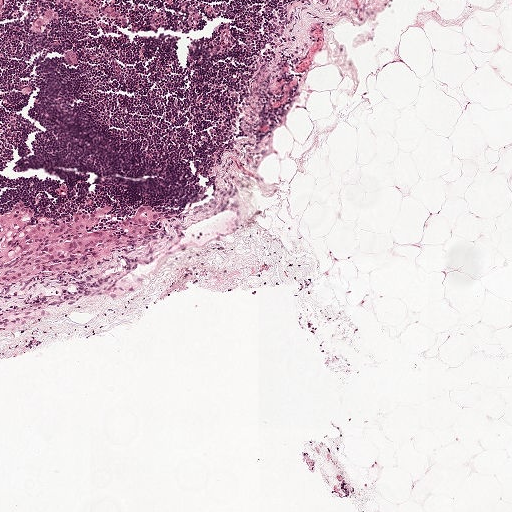
Lymph node section stained with H&E, from a whole-slide image of a breast-cancer sentinel node. Magnification about 5×, about 1 mm across the frame.
This field holds annotated metastatic tumour.
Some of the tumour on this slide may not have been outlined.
Metastatic tumour outline, simplified to 13 points and listed clockwise in crop pixels (x, y): (25, 199), (39, 217), (79, 212), (99, 204), (124, 215), (143, 202), (153, 203), (156, 207), (160, 226), (134, 243), (82, 264), (1, 283), (0, 203).
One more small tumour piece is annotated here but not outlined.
The annotated tumour makes up about 5% of the crop.